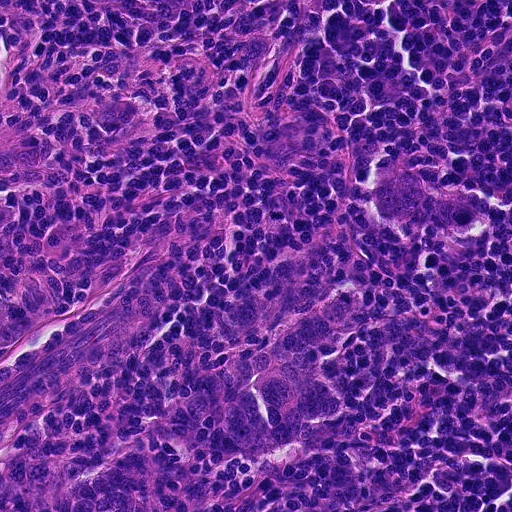
H&E-stained section of a sentinel lymph node (breast cancer), from a whole-slide image, viewed at about 20×: the field is about 0.23 mm across.
Question: Outline the metastatic carcinoma in this image, as closed paths of (x, y) pixel coordinates.
Answer: Metastatic tumour outline, simplified to 19 points and listed clockwise in crop pixels (x, y): (0, 0), (77, 0), (34, 55), (70, 76), (176, 67), (249, 86), (350, 122), (361, 158), (396, 158), (511, 200), (511, 235), (358, 212), (373, 244), (372, 320), (349, 346), (336, 438), (364, 461), (365, 511), (0, 511).
The annotated tumour makes up about 65% of the crop.

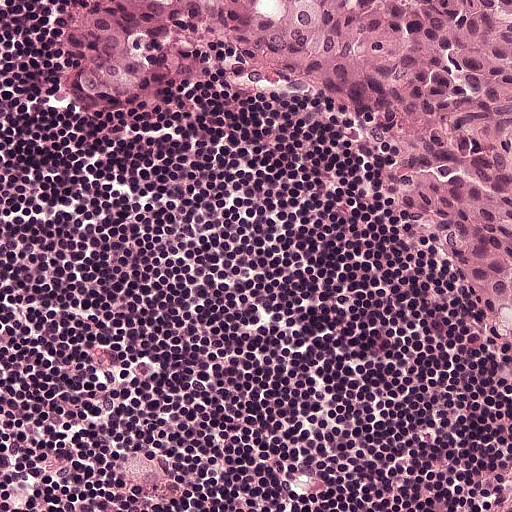
Lymph node section stained with H&E, from a whole-slide image of a breast-cancer sentinel node. Magnification about 20×, about 0.25 mm across the frame.
Question: Outline the metastatic carcinoma in this image, as closed paths of (x, y) pixel coordinates.
Answer: Metastatic tumour outline, simplified to 12 points and listed clockwise in crop pixels (x, y): (511, 0), (511, 398), (479, 304), (390, 214), (342, 127), (314, 108), (260, 108), (234, 94), (114, 118), (60, 112), (53, 56), (68, 1).
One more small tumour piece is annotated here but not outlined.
About 30% of this field is tumour.

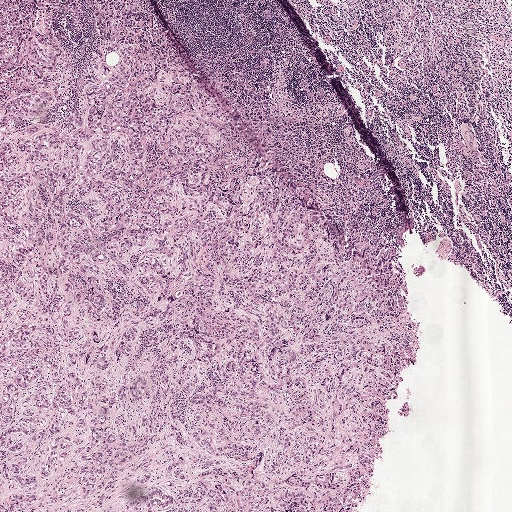
Lymph node section stained with H&E, from a whole-slide image of a breast-cancer sentinel node. Magnification about 2.5×, about 2.0 mm across the frame.
Question: Outline the metastatic carcinoma in this image, as closed paths of (x, y) pixel coordinates.
Answer: One metastatic tumour region; its boundary, reduced to 11 corners and listed clockwise: (0, 0), (145, 0), (180, 55), (282, 114), (332, 198), (362, 220), (404, 346), (381, 384), (372, 440), (342, 508), (0, 511).
Tumour covers about 65% of the frame.

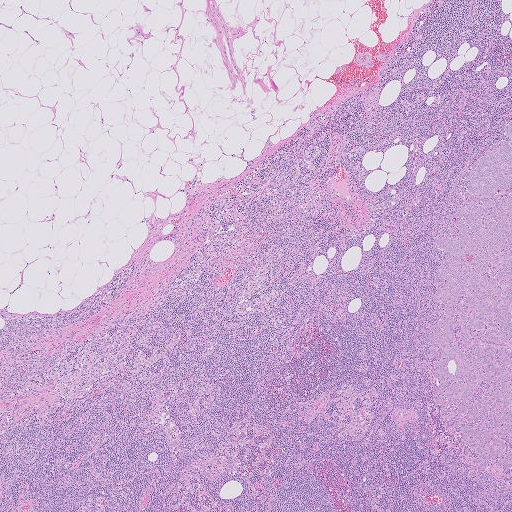
This is a crop of a whole-slide image: an H&E-stained breast-cancer sentinel lymph node section at roughly 2.5× magnification (the crop spans about 2.0 mm).
Question: Outline the metastatic carcinoma in this image, as closed paths of (x, y) pixel coordinates.
Answer: The outlined metastatic tumour's edge, as a closed clockwise path of 11 points: (511, 116), (511, 486), (505, 471), (480, 464), (448, 434), (431, 400), (428, 339), (436, 237), (460, 202), (462, 173), (500, 138).
About 10% of this field is tumour.